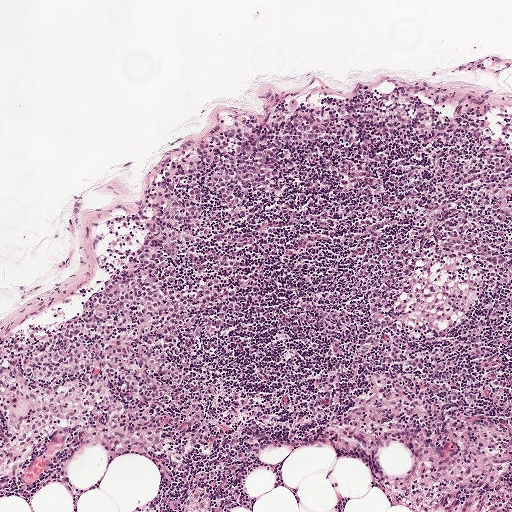
A 1-mm field of an H&E-stained sentinel lymph node from a breast-cancer patient (whole-slide image), shown at about 5×.
Outlines of two tumour regions, largest first (closed clockwise paths, crop pixels): region 1: (296, 105), (336, 108), (340, 137), (281, 161), (272, 197), (253, 210), (257, 250), (246, 264), (242, 306), (193, 358), (193, 394), (181, 415), (154, 414), (101, 381), (14, 377), (2, 367), (2, 352), (43, 338), (96, 290), (132, 244), (151, 185), (194, 129); region 2: (511, 163), (511, 204), (506, 204), (492, 199), (488, 193), (487, 182), (492, 176).
Tumour covers about 15% of the frame.